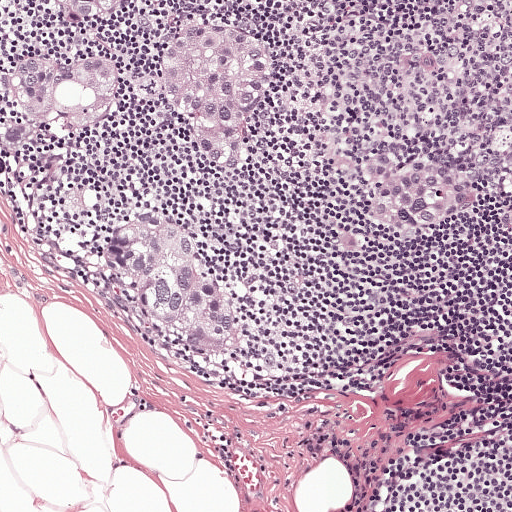
Lymph node section stained with H&E, from a whole-slide image of a breast-cancer sentinel node. Magnification about 10×, about 0.5 mm across the frame.
Boundaries of five metastatic tumour regions, simplified and listed clockwise, largest first: region 1: (142, 209), (183, 216), (202, 232), (232, 293), (242, 320), (244, 349), (234, 358), (222, 357), (154, 326), (107, 294), (92, 269), (93, 237), (104, 225); region 2: (188, 21), (212, 22), (275, 47), (278, 73), (248, 120), (247, 162), (238, 177), (227, 181), (202, 173), (184, 134), (153, 103), (147, 87), (157, 46); region 3: (102, 48), (114, 49), (124, 56), (125, 82), (110, 122), (97, 135), (27, 149), (11, 185), (0, 185), (0, 131), (15, 119), (3, 94), (4, 75), (12, 60), (24, 53), (68, 57); region 4: (389, 150), (409, 158), (433, 156), (473, 172), (484, 182), (484, 196), (478, 205), (445, 231), (405, 236), (378, 225), (365, 227), (373, 235), (373, 249), (363, 254), (347, 254), (334, 247), (334, 236), (358, 227), (354, 214), (375, 194), (366, 185), (361, 159), (373, 151); region 5: (127, 0), (111, 15), (99, 18), (72, 17), (62, 11), (56, 1).
The annotated tumour makes up about 20% of the crop.